A 0.5-mm field of an H&E-stained sentinel lymph node from a breast-cancer patient (whole-slide image), shown at about 10×.
Image:
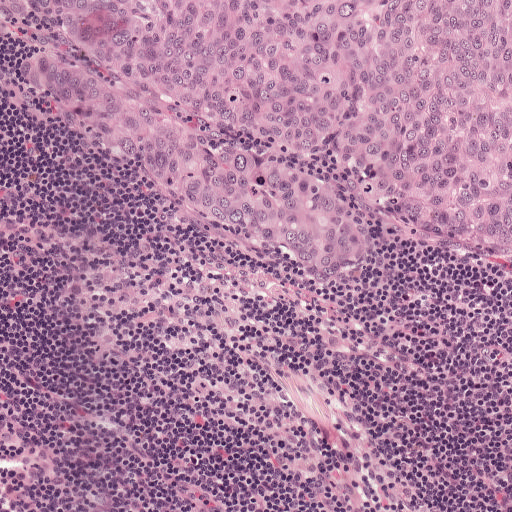
Question:
Show where the tumour is in this image.
Answer:
Tumour region outline (a closed clockwise path, crop pixels): (0, 0), (511, 0), (511, 260), (432, 244), (365, 210), (382, 242), (372, 277), (340, 296), (304, 290), (139, 192), (23, 90), (17, 46), (0, 32).
About 45% of the image area is annotated as tumour.